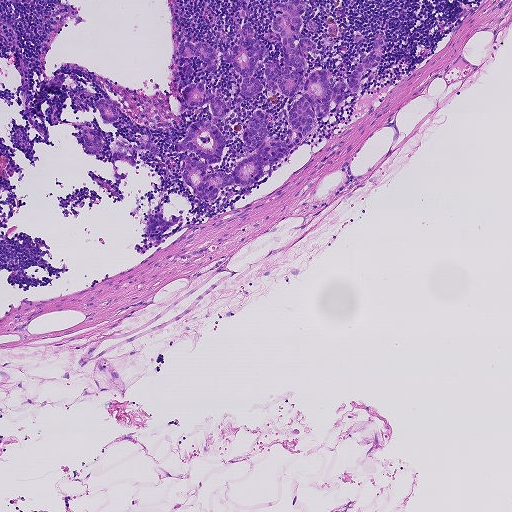
Lymph node section stained with H&E, from a whole-slide image of a breast-cancer sentinel node. Magnification about 5×, about 0.93 mm across the frame.
One annotated tumour region covers about 5% of the frame and lies mostly in its top half.
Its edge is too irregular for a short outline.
Tumour covers about 5% of the frame.